This is a crop of a whole-slide image: an H&E-stained breast-cancer sentinel lymph node section at roughly 20× magnification (the crop spans about 0.25 mm).
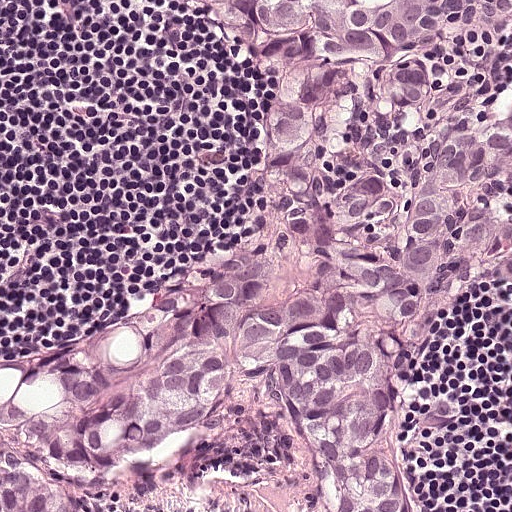
Metastatic tumour outline, simplified to 21 points and listed clockwise in crop pixels (x, y): (192, 0), (511, 0), (511, 90), (496, 126), (511, 137), (511, 294), (471, 314), (420, 373), (409, 411), (479, 403), (482, 427), (416, 441), (409, 496), (425, 511), (0, 511), (0, 372), (196, 311), (252, 215), (268, 164), (263, 114), (236, 52).
About 60% of the image area is annotated as tumour.